Question: 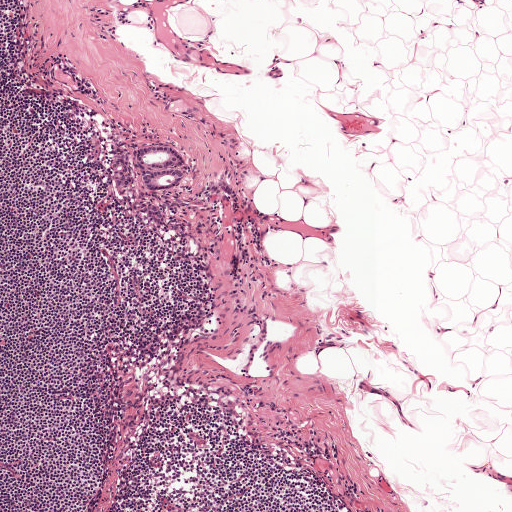
At roughly what magnification is this field shown?

Choices:
 (A) about 5×
 (B) about 20×
 (C) about 10×
 (D) about 40×
 (E) about 2.5×

Answer: (A) about 5×
This is a crop of a whole-slide image: an H&E-stained breast-cancer sentinel lymph node section at roughly 5× magnification (the crop spans about 1 mm).
Four metastatic tumour regions, each outlined as a closed clockwise path in crop pixels (x, y), largest first: region 1: (164, 143), (179, 150), (186, 157), (191, 167), (188, 177), (182, 186), (172, 190), (150, 192), (145, 191), (139, 182), (133, 151), (143, 146); region 2: (118, 146), (127, 151), (134, 173), (134, 180), (121, 189), (116, 184), (113, 161); region 3: (136, 202), (147, 205), (145, 207), (156, 207), (161, 212), (163, 220), (162, 225), (155, 224), (146, 216), (143, 209), (145, 208), (138, 210), (133, 208), (132, 204); region 4: (224, 181), (229, 183), (232, 195), (229, 195), (223, 192), (214, 194), (205, 190), (207, 186).
Tumour covers under 5% of the frame.
Question: 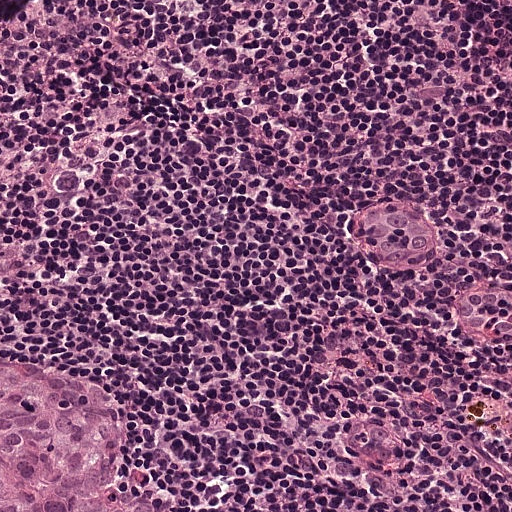
At roughly what magnification is this field shown?

Choices:
 (A) about 2.5×
 (B) about 40×
 (C) about 20×
 (D) about 5×
 (E) about 10×

Answer: (C) about 20×
A 0.25-mm field of an H&E-stained sentinel lymph node from a breast-cancer patient (whole-slide image), shown at about 20×.
One metastatic tumour region; its boundary, reduced to 8 corners and listed clockwise: (0, 358), (32, 358), (90, 380), (104, 392), (122, 437), (152, 456), (167, 511), (0, 511).
The annotated tumour makes up about 5% of the crop.
Question: 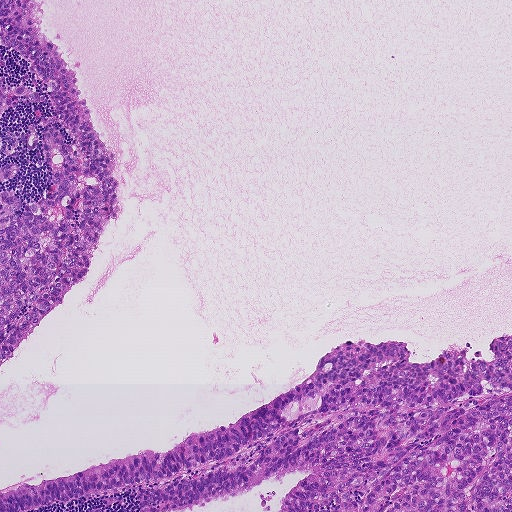
At roughly what magnification is this field shown?

Choices:
 (A) about 40×
 (B) about 10×
 (C) about 2.5×
 (D) about 5×
 (E) about 20×

Answer: (D) about 5×
H&E-stained section of a sentinel lymph node (breast cancer), from a whole-slide image, viewed at about 5×: the field is about 0.93 mm across.
This field holds annotated metastatic tumour.
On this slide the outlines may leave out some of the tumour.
Boundaries of two metastatic tumour regions, simplified and listed clockwise, largest first: region 1: (511, 336), (511, 511), (131, 511), (131, 492), (110, 511), (94, 511), (90, 500), (0, 511), (7, 486), (165, 452), (240, 418), (349, 340), (399, 340), (421, 363), (456, 343), (492, 358), (491, 338); region 2: (0, 0), (38, 0), (44, 33), (64, 56), (116, 156), (122, 211), (102, 234), (89, 273), (0, 366).
The annotated tumour makes up about 30% of the crop.
Question: 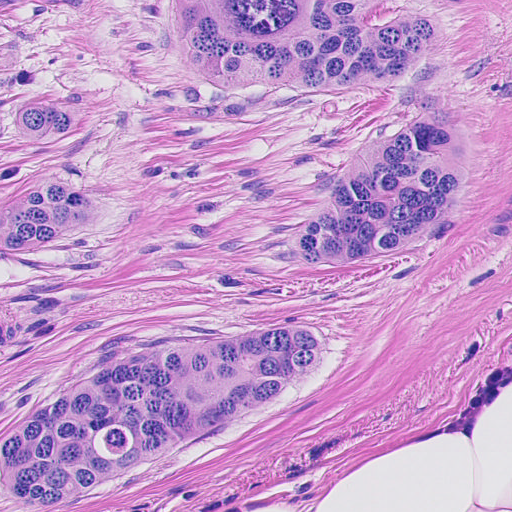
At roughly what magnification is this field shown?

Choices:
 (A) about 2.5×
 (B) about 10×
 (C) about 20×
 (D) about 40×
 (E) about 5×

Answer: (C) about 20×
H&E-stained section of a sentinel lymph node (breast cancer), from a whole-slide image, viewed at about 20×: the field is about 0.23 mm across.
Two metastatic tumour regions, each outlined as a closed clockwise path in crop pixels (x, y), largest first: region 1: (0, 23), (35, 58), (98, 84), (109, 117), (98, 150), (108, 184), (102, 217), (45, 301), (66, 328), (274, 315), (338, 334), (326, 365), (269, 416), (78, 506), (0, 511); region 2: (150, 0), (437, 0), (446, 31), (442, 94), (463, 120), (470, 154), (458, 221), (430, 245), (362, 268), (292, 266), (288, 234), (336, 184), (386, 88), (320, 104), (240, 102), (182, 67), (162, 40).
About 45% of the image area is annotated as tumour.